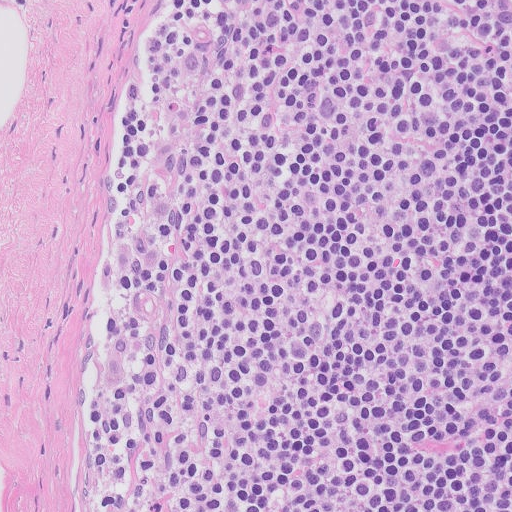
Lymph node section stained with H&E, from a whole-slide image of a breast-cancer sentinel node. Magnification about 20×, about 0.26 mm across the frame.